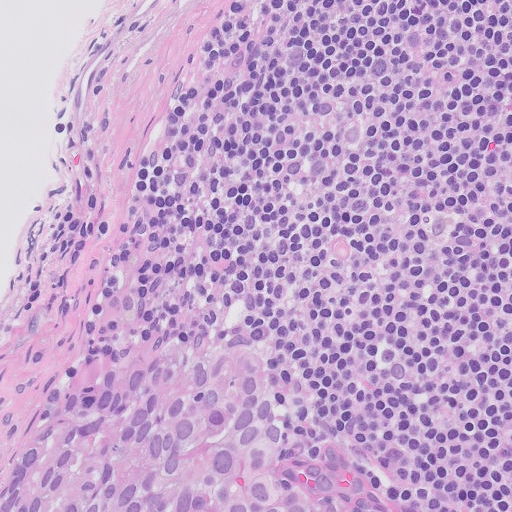
A 0.26-mm field of an H&E-stained sentinel lymph node from a breast-cancer patient (whole-slide image), shown at about 20×.
Metastatic tumour outline, simplified to 8 points and listed clockwise in crop pixels (x, y): (104, 326), (193, 326), (245, 344), (378, 448), (396, 511), (0, 511), (0, 447), (68, 344).
About 20% of the image area is annotated as tumour.